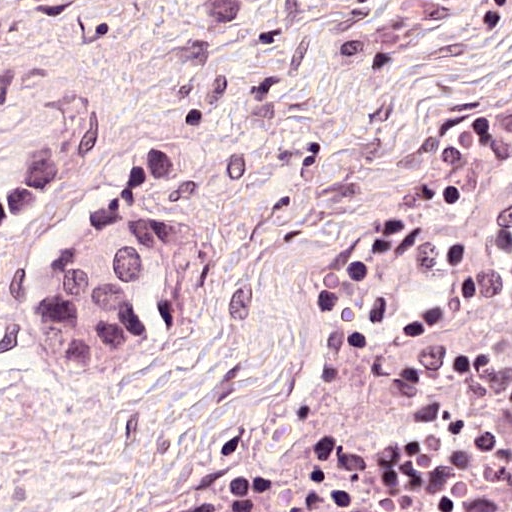
This is a crop of a whole-slide image: an H&E-stained breast-cancer sentinel lymph node section at roughly 40× magnification (the crop spans about 0.12 mm).
Question: Where is the metastatic tumour in this field? Give each region's outline as (x, y) pixel points.
Answer: One metastatic tumour region; its boundary, reduced to 15 corners and listed clockwise: (97, 209), (129, 230), (141, 230), (156, 248), (154, 303), (163, 311), (163, 342), (137, 371), (121, 376), (99, 376), (50, 352), (33, 313), (31, 281), (44, 254), (82, 230).
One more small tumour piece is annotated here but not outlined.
Tumour covers about 10% of the frame.